Question: 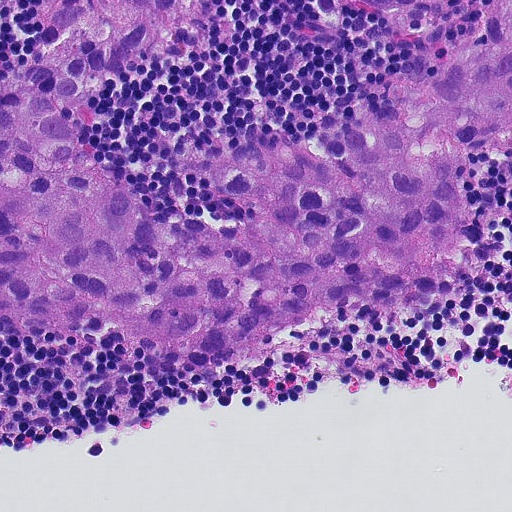
Lymph node section stained with H&E, from a whole-slide image of a breast-cancer sentinel node. Magnification about 20×, about 0.23 mm across the frame.
Estimate the proportion of this field that is metastatic tumour.

Choices:
 (A) about 5% or less
 (B) about 50% or more
 (C) about 25% to 45%
 (D) none: no tumour is outlined
 (E) about 10% to 20%

Answer: (C) about 25% to 45%
About 45% of the field is tumour.
One metastatic tumour region; its boundary, reduced to 22 corners and listed clockwise: (0, 0), (203, 0), (72, 117), (126, 190), (206, 228), (258, 217), (180, 172), (202, 152), (320, 130), (448, 49), (478, 7), (423, 33), (310, 0), (511, 0), (511, 133), (478, 140), (459, 178), (467, 238), (446, 292), (328, 304), (211, 360), (0, 317).